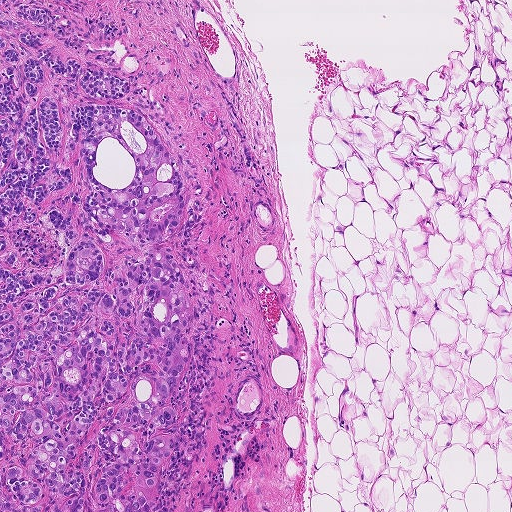
This is a crop of a whole-slide image: an H&E-stained breast-cancer sentinel lymph node section at roughly 5× magnification (the crop spans about 0.93 mm).
This field holds annotated metastatic tumour.
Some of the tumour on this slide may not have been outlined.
Tumour region outline (a closed clockwise path, crop pixels): (20, 5), (43, 8), (54, 29), (42, 33), (63, 60), (129, 78), (131, 92), (113, 103), (149, 118), (181, 180), (185, 219), (164, 241), (191, 308), (190, 360), (169, 400), (182, 419), (152, 511), (0, 511), (0, 6), (14, 18).
The annotated tumour makes up about 30% of the crop.